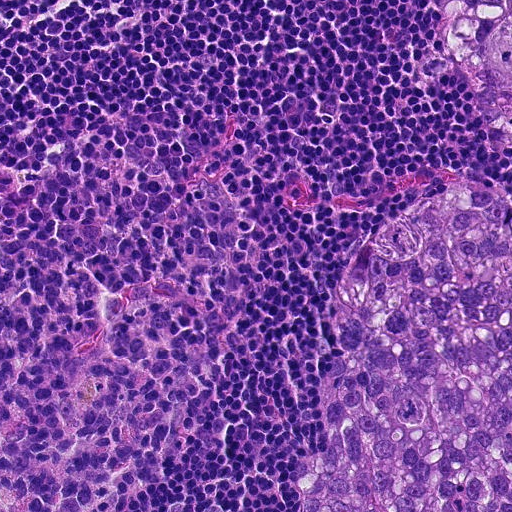
This is a crop of a whole-slide image: an H&E-stained breast-cancer sentinel lymph node section at roughly 20× magnification (the crop spans about 0.23 mm).
Boundaries of two metastatic tumour regions, simplified and listed clockwise, largest first: region 1: (478, 185), (511, 205), (511, 511), (291, 511), (301, 489), (288, 465), (314, 454), (326, 430), (318, 403), (336, 267), (422, 198); region 2: (436, 0), (511, 0), (511, 141), (500, 138), (482, 118), (455, 70), (428, 78), (415, 69), (422, 56), (440, 50).
About 25% of this field is tumour.